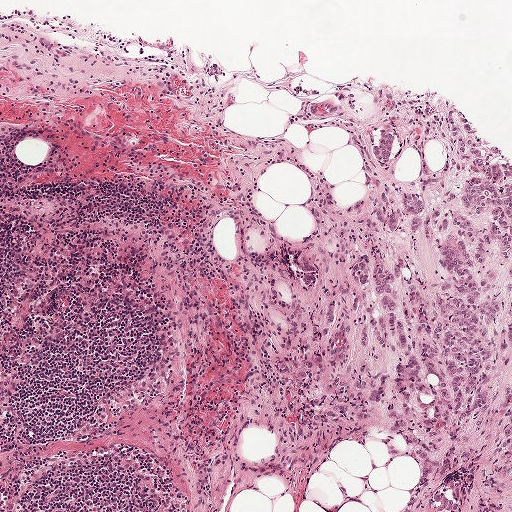
A 1-mm field of an H&E-stained sentinel lymph node from a breast-cancer patient (whole-slide image), shown at about 5×.
Question: Outline the metastatic carcinoma in this image, as closed paths of (x, y) pixel coordinates.
Answer: Two metastatic tumour regions, each outlined as a closed clockwise path in crop pixels (x, y), largest first: region 1: (445, 132), (511, 193), (511, 511), (438, 511), (434, 470), (406, 453), (405, 407), (362, 305), (382, 222), (366, 152), (404, 133); region 2: (357, 240), (374, 240), (360, 304), (399, 396), (399, 416), (368, 439), (315, 444), (307, 434), (298, 365), (272, 309), (272, 295), (280, 282).
The annotated tumour makes up about 25% of the crop.